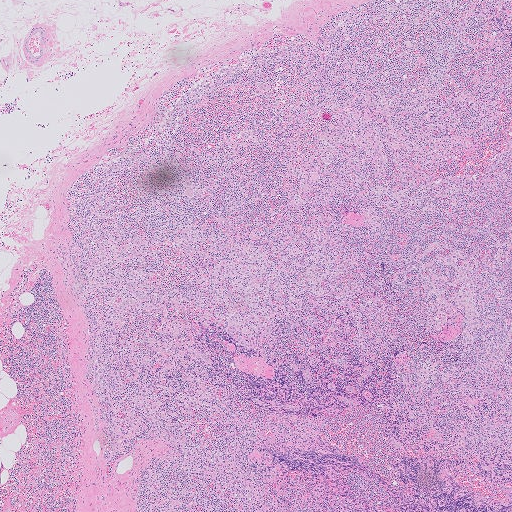
A 2.0-mm field of an H&E-stained sentinel lymph node from a breast-cancer patient (whole-slide image), shown at about 2.5×.
Metastatic tumour outline, simplified to 6 points and listed clockwise in crop pixels (x, y): (266, 82), (270, 87), (266, 92), (258, 94), (253, 90), (257, 83).
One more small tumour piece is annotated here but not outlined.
Under 5% of the image area is annotated as tumour.